A 0.26-mm field of an H&E-stained sentinel lymph node from a breast-cancer patient (whole-slide image), shown at about 20×.
Image:
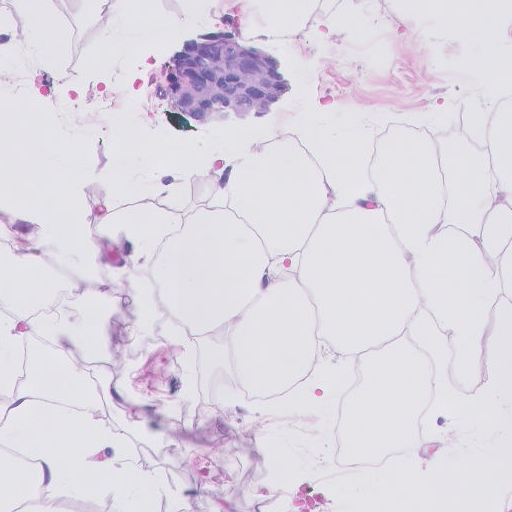
Question:
Show where the tumour is in this image.
Answer:
The outlined metastatic tumour's edge, as a closed clockwise path of 6 points: (234, 10), (288, 48), (319, 110), (183, 133), (136, 90), (182, 17).
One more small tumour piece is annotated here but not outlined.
About 5% of the image area is annotated as tumour.